Image:
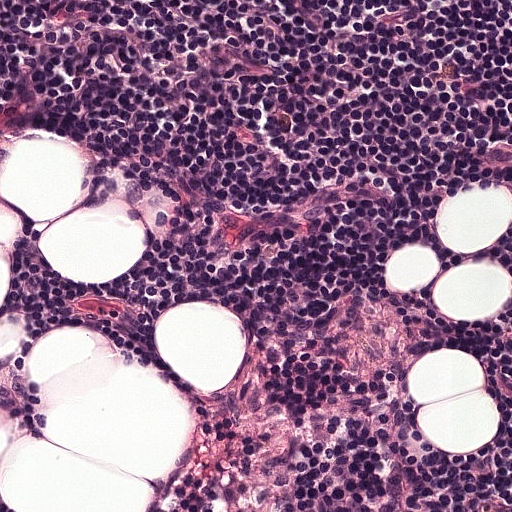
H&E-stained section of a sentinel lymph node (breast cancer), from a whole-slide image, viewed at about 20×: the field is about 0.25 mm across.
Question:
Is any metastatic breast cancer visible in this crop?
Answer:
No, this field holds no outlined metastasis.